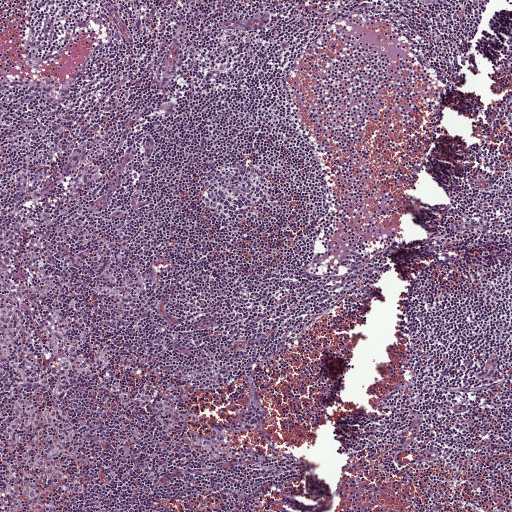
H&E-stained section of a sentinel lymph node (breast cancer), from a whole-slide image, viewed at about 5×: the field is about 1 mm across.